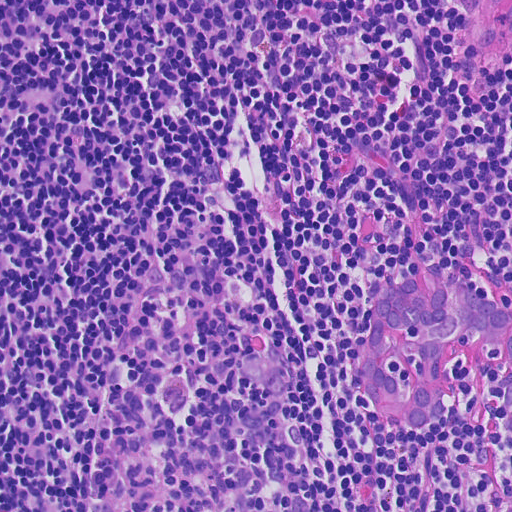
Lymph node section stained with H&E, from a whole-slide image of a breast-cancer sentinel node. Magnification about 20×, about 0.23 mm across the frame.
Outlines of two tumour regions, largest first (closed clockwise paths, crop pixels): region 1: (434, 262), (511, 310), (511, 434), (500, 422), (508, 408), (502, 388), (500, 342), (488, 342), (469, 330), (452, 340), (448, 348), (443, 378), (451, 407), (442, 419), (413, 430), (373, 408), (356, 382), (382, 293); region 2: (511, 473), (511, 511), (504, 511), (506, 503).
About 5% of the image area is annotated as tumour.